H&E-stained section of a sentinel lymph node (breast cancer), from a whole-slide image, viewed at about 5×: the field is about 1 mm across.
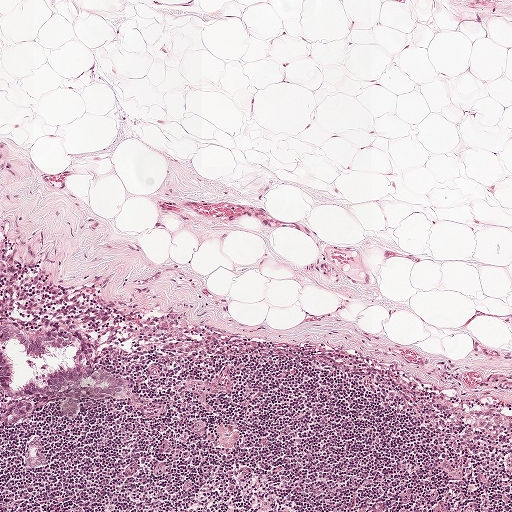
Boundaries of two metastatic tumour regions, simplified and listed clockwise, largest first: region 1: (0, 324), (15, 324), (36, 338), (53, 326), (83, 328), (97, 342), (97, 367), (126, 377), (130, 384), (130, 396), (119, 401), (89, 398), (81, 418), (70, 422), (58, 413), (63, 397), (57, 397), (41, 406), (20, 427), (0, 429); region 2: (38, 435), (40, 437), (47, 461), (44, 466), (32, 467), (22, 464), (23, 452), (30, 437).
About 5% of this field is tumour.